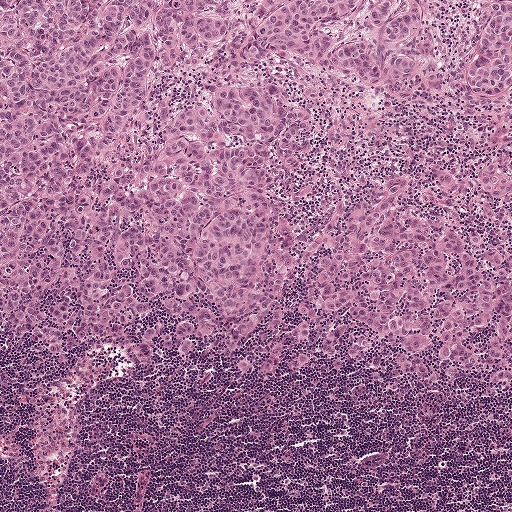
This is a crop of a whole-slide image: an H&E-stained breast-cancer sentinel lymph node section at roughly 5× magnification (the crop spans about 1 mm).
Question: Show where the tumour is in this image.
Answer: Tumour region outline (a closed clockwise path, crop pixels): (0, 0), (511, 0), (511, 392), (350, 371), (219, 381), (184, 363), (51, 361), (30, 348), (11, 348), (1, 362).
About 75% of the image area is annotated as tumour.